Image:
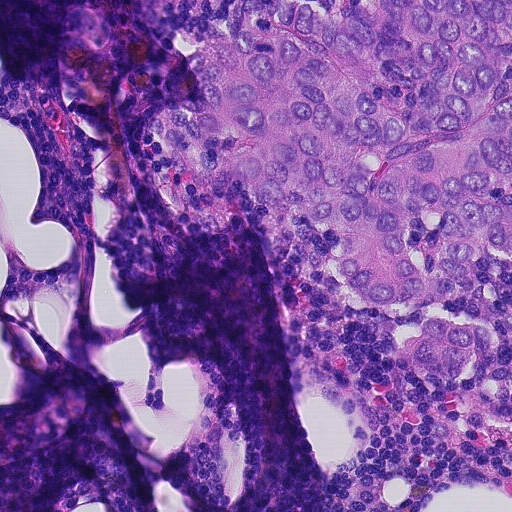
A 0.23-mm field of an H&E-stained sentinel lymph node from a breast-cancer patient (whole-slide image), shown at about 20×.
Question:
Does this lymph node field contain metastatic tumour?
Answer:
Yes.
Metastatic tumour outline, simplified to 17 points and listed clockwise in crop pixels (x, y): (188, 0), (511, 0), (511, 266), (492, 258), (477, 289), (499, 354), (475, 377), (443, 388), (414, 369), (390, 346), (414, 322), (352, 304), (302, 216), (197, 220), (167, 202), (140, 140), (192, 18).
The annotated tumour makes up about 35% of the crop.